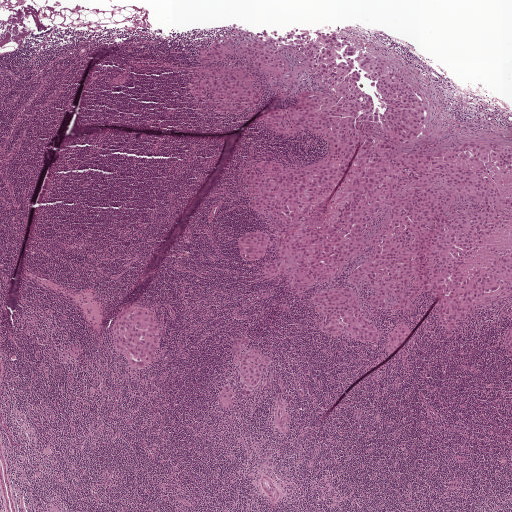
This is a crop of a whole-slide image: an H&E-stained breast-cancer sentinel lymph node section at roughly 2.5× magnification (the crop spans about 2.0 mm).
Outlines of six tumour regions, largest first (closed clockwise paths, crop pixels): region 1: (233, 23), (327, 29), (407, 81), (428, 138), (511, 143), (511, 292), (482, 302), (446, 340), (429, 293), (408, 314), (375, 320), (374, 346), (324, 337), (311, 297), (351, 280), (381, 215), (353, 261), (302, 293), (258, 270), (270, 248), (242, 261), (240, 237), (276, 236), (246, 207), (244, 170), (311, 162), (325, 145), (255, 123), (298, 99), (276, 100), (269, 76), (247, 63), (265, 98), (218, 119), (202, 112), (190, 99), (192, 57); region 2: (137, 305), (150, 310), (159, 329), (160, 349), (156, 359), (148, 367), (138, 368), (128, 367), (119, 362), (112, 343), (114, 322), (119, 313), (128, 307); region 3: (245, 336), (268, 356), (269, 366), (262, 373), (254, 392), (245, 397), (240, 388), (240, 378), (231, 360), (236, 340); region 4: (399, 323), (407, 327), (411, 332), (402, 350), (393, 355), (385, 349), (391, 329); region 5: (226, 384), (231, 384), (235, 393), (235, 403), (230, 411), (220, 411), (216, 402); region 6: (511, 329), (511, 357), (509, 356), (505, 347), (503, 337).
About 25% of the image area is annotated as tumour.